Lymph node section stained with H&E, from a whole-slide image of a breast-cancer sentinel node. Magnification about 20×, about 0.25 mm across the frame.
Image:
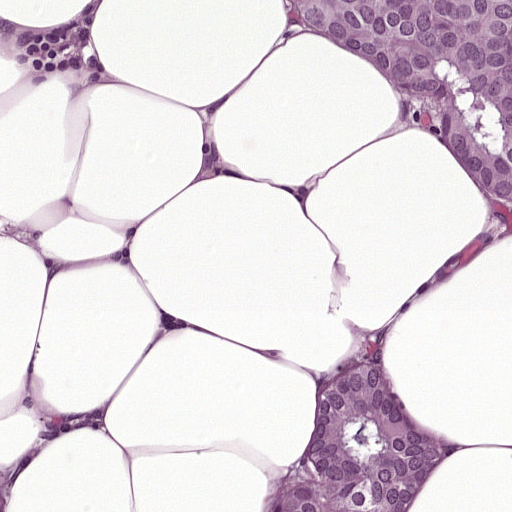
Question:
Which parts of this field are metastatic tumour? Answer with the outline of each region, in pixels.
Answer:
Outlines of two tumour regions, largest first (closed clockwise paths, crop pixels): region 1: (280, 0), (511, 0), (511, 194), (462, 142), (358, 70); region 2: (373, 368), (435, 414), (443, 458), (409, 511), (263, 511), (264, 498), (296, 466), (332, 383).
About 15% of this field is tumour.